Image:
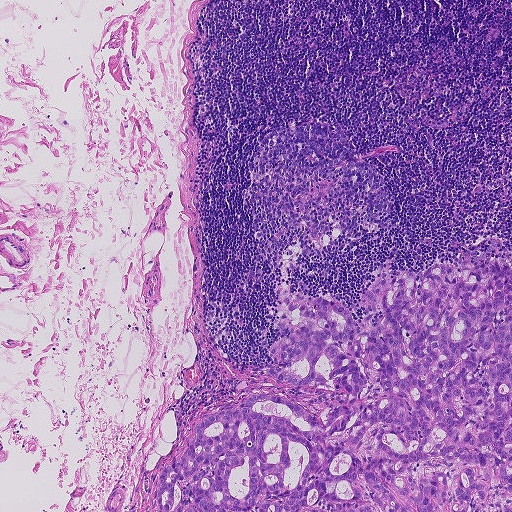
A 0.93-mm field of an H&E-stained sentinel lymph node from a breast-cancer patient (whole-slide image), shown at about 5×.
Question:
Show where the tumour is in this image.
Answer:
Tumour region outline (a closed clockwise path, crop pixels): (381, 262), (421, 272), (509, 264), (511, 511), (155, 511), (158, 476), (184, 454), (198, 419), (261, 393), (322, 410), (263, 368), (283, 338), (274, 320), (281, 282), (296, 294), (327, 293), (357, 321).
Tumour covers about 25% of the frame.